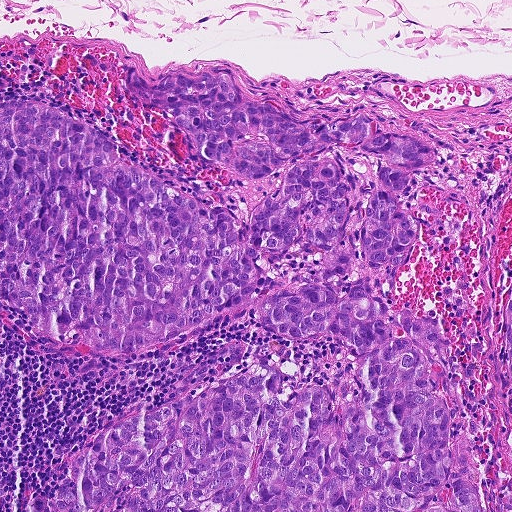
A 0.46-mm field of an H&E-stained sentinel lymph node from a breast-cancer patient (whole-slide image), shown at about 10×.
Outlines of two tumour regions, largest first (closed clockwise paths, crop pixels): region 1: (132, 68), (151, 84), (225, 68), (286, 116), (419, 132), (418, 248), (379, 285), (457, 359), (485, 511), (28, 511), (99, 419), (257, 360), (306, 377), (354, 359), (241, 309), (118, 356), (0, 306), (0, 100), (79, 118), (239, 224), (286, 168), (216, 168), (126, 94); region 2: (511, 273), (511, 395), (506, 380), (500, 354), (500, 327), (505, 300).
About 55% of this field is tumour.